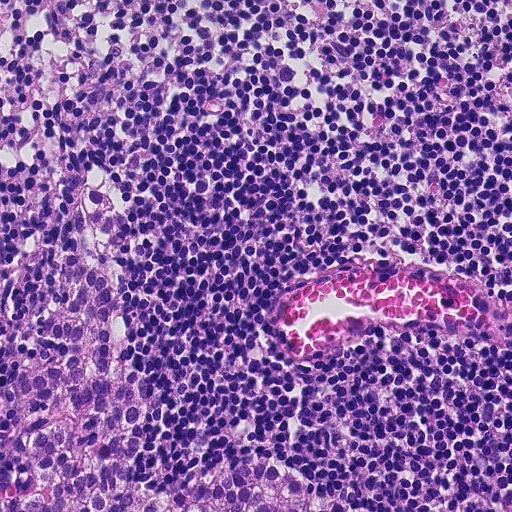
This is a crop of a whole-slide image: an H&E-stained breast-cancer sentinel lymph node section at roughly 20× magnification (the crop spans about 0.23 mm).
Metastatic tumour outline, simplified to 24 points and listed clockwise in crop pixels (x, y): (94, 163), (126, 204), (114, 258), (125, 272), (128, 360), (142, 371), (148, 406), (132, 474), (159, 495), (218, 460), (272, 458), (303, 473), (319, 494), (375, 511), (0, 511), (0, 430), (18, 409), (10, 356), (16, 340), (63, 362), (67, 344), (39, 324), (49, 254), (78, 180).
About 15% of the image area is annotated as tumour.